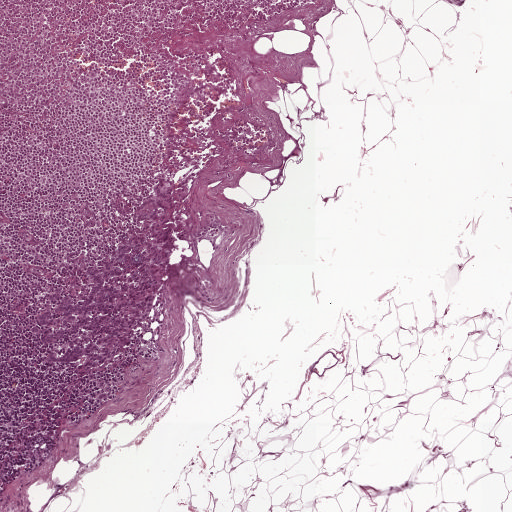
A 1-mm field of an H&E-stained sentinel lymph node from a breast-cancer patient (whole-slide image), shown at about 5×.
The outlined metastatic tumour's edge, as a closed clockwise path of 23 points: (154, 176), (189, 181), (187, 229), (191, 241), (177, 240), (147, 318), (148, 346), (140, 344), (108, 374), (112, 385), (106, 401), (97, 400), (94, 374), (81, 380), (66, 370), (40, 370), (27, 325), (63, 266), (86, 253), (111, 250), (128, 223), (128, 208), (149, 194).
About 5% of the image area is annotated as tumour.